Question: 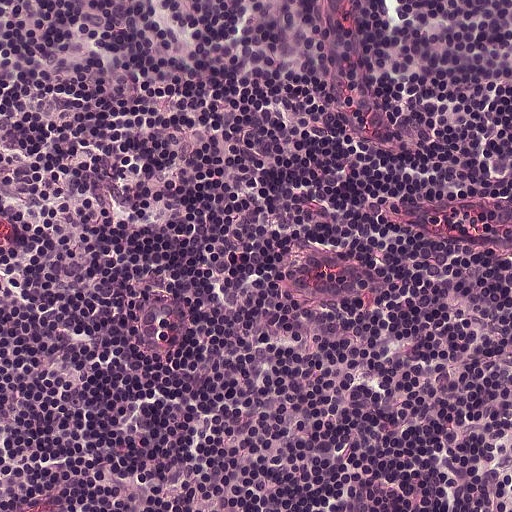
At roughly what magnification is this field shown?

Choices:
 (A) about 20×
 (B) about 5×
 (C) about 40×
 (D) about 10×
 (E) about 2.5×

Answer: (A) about 20×
H&E-stained section of a sentinel lymph node (breast cancer), from a whole-slide image, viewed at about 20×: the field is about 0.25 mm across.